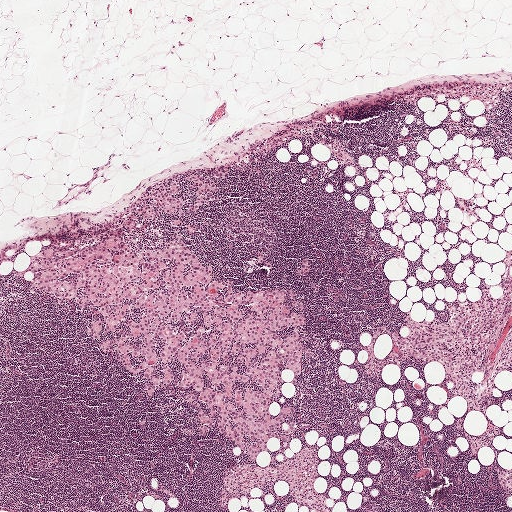
A 2.0-mm field of an H&E-stained sentinel lymph node from a breast-cancer patient (whole-slide image), shown at about 2.5×.
This field holds annotated metastatic tumour.
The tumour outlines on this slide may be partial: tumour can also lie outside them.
Outlines of six tumour regions, largest first (closed clockwise paths, crop pixels): region 1: (148, 204), (164, 221), (138, 218), (124, 237), (136, 252), (180, 233), (210, 283), (294, 289), (313, 353), (272, 394), (295, 409), (296, 431), (276, 431), (289, 448), (270, 437), (249, 460), (218, 413), (200, 434), (185, 396), (200, 391), (175, 386), (178, 359), (149, 396), (144, 369), (132, 376), (100, 348), (107, 335), (87, 335), (101, 312), (22, 271), (50, 243), (89, 246); region 2: (195, 173), (204, 175), (212, 179), (218, 188), (217, 192), (213, 192), (212, 194), (218, 198), (217, 202), (210, 200), (208, 204), (202, 204), (197, 212), (192, 214), (187, 210), (188, 207), (196, 198), (196, 189), (188, 189), (189, 186), (194, 181), (189, 182), (187, 179), (188, 176); region 3: (171, 182), (179, 182), (180, 192), (171, 196), (173, 198), (180, 197), (185, 202), (181, 209), (185, 214), (180, 216), (178, 214), (179, 209), (172, 215), (164, 212), (162, 209), (161, 212), (158, 212), (157, 210), (158, 207), (161, 207), (160, 200), (152, 193), (159, 189), (158, 186), (162, 184), (164, 186), (169, 186); region 4: (304, 258), (307, 259), (309, 266), (309, 273), (305, 275), (299, 275), (293, 273), (295, 269), (300, 267), (301, 262), (303, 259); region 5: (223, 169), (226, 170), (228, 173), (228, 177), (218, 179), (210, 175), (211, 172), (216, 170), (220, 170); region 6: (193, 223), (198, 226), (199, 231), (195, 234), (190, 234), (186, 232), (184, 228), (187, 225).
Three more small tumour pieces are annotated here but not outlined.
About 15% of the image area is annotated as tumour.